Question: 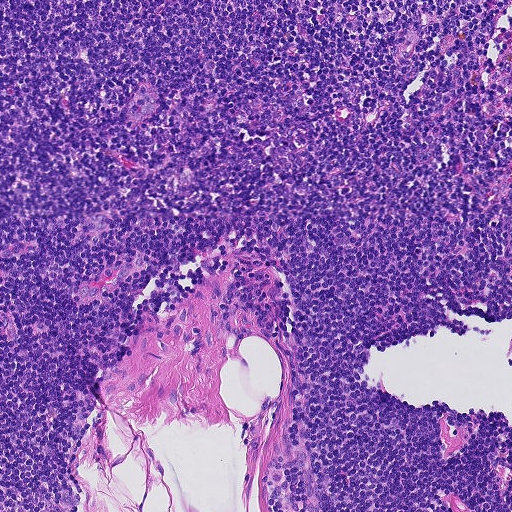
H&E-stained section of a sentinel lymph node (breast cancer), from a whole-slide image, viewed at about 10×: the field is about 0.46 mm across.
What fraction of the image area is metastatic tumour?

Choices:
 (A) about 10% to 20%
 (B) about 50% or more
 (C) none: no tumour is outlined
 (D) about 25% to 45%
 (E) about 5% or less

Answer: (C) none: no tumour is outlined
No metastatic tumour is outlined in this field.